Image:
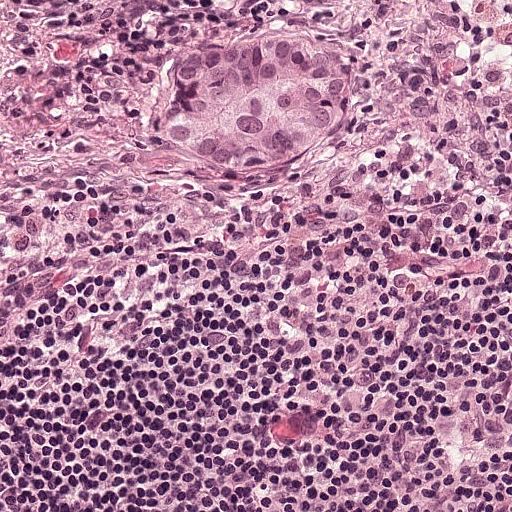
A 0.25-mm field of an H&E-stained sentinel lymph node from a breast-cancer patient (whole-slide image), shown at about 20×.
Question:
Which parts of this field are metastatic tumour? Answer with the outline of each region, in pixels.
Answer:
Metastatic tumour outline, simplified to 12 points and listed clockwise in crop pixels (x, y): (260, 42), (287, 42), (344, 60), (357, 78), (352, 134), (344, 146), (256, 191), (178, 184), (153, 176), (134, 154), (131, 129), (180, 44).
About 10% of the image area is annotated as tumour.